This is a crop of a whole-slide image: an H&E-stained breast-cancer sentinel lymph node section at roughly 10× magnification (the crop spans about 0.5 mm).
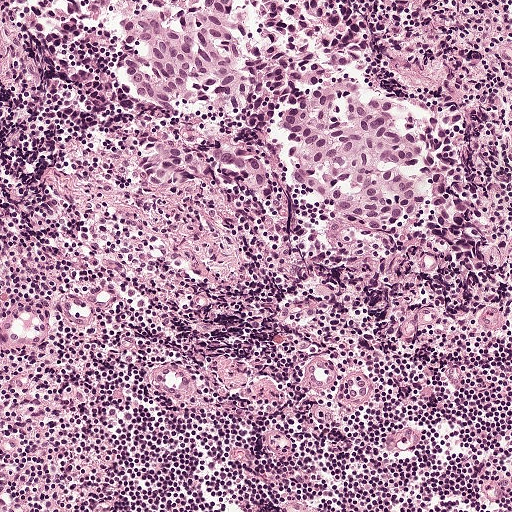
Two metastatic tumour regions, each outlined as a closed clockwise path in crop pixels (x, y), largest first: region 1: (38, 1), (333, 2), (364, 35), (354, 68), (456, 130), (469, 152), (468, 208), (442, 225), (431, 189), (398, 227), (343, 220), (300, 180), (288, 156), (288, 124), (264, 135), (208, 104), (177, 116), (155, 108), (128, 88), (118, 32), (52, 14); region 2: (162, 136), (176, 136), (197, 146), (251, 149), (269, 161), (270, 172), (266, 188), (259, 194), (254, 194), (219, 176), (184, 178), (174, 182), (148, 181), (142, 173), (141, 161), (147, 154), (158, 148).
About 20% of this field is tumour.